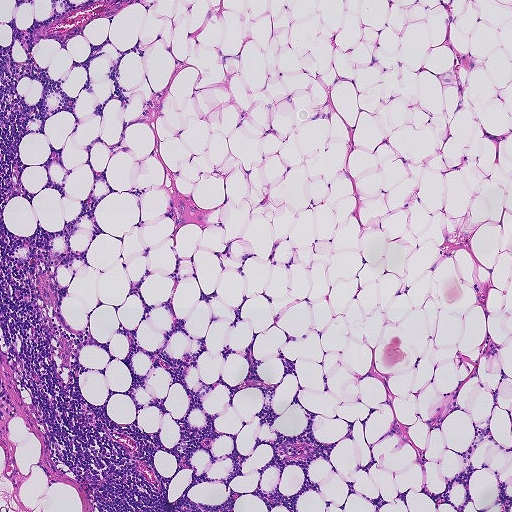
A 0.93-mm field of an H&E-stained sentinel lymph node from a breast-cancer patient (whole-slide image), shown at about 5×.
Question: Is there metastatic carcinoma in this field?
Answer: No, this field holds no outlined metastasis.